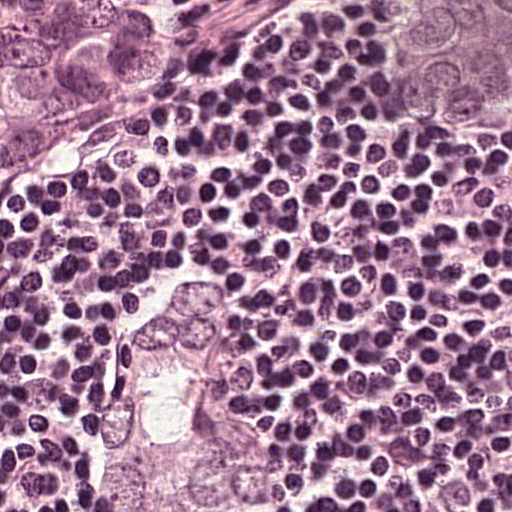
This is a crop of a whole-slide image: an H&E-stained breast-cancer sentinel lymph node section at roughly 40× magnification (the crop spans about 0.12 mm).
Outlines of three tumour regions, largest first (closed clockwise paths, crop pixels): region 1: (0, 0), (289, 0), (205, 56), (135, 164), (87, 186), (68, 204), (1, 222); region 2: (210, 268), (228, 286), (247, 326), (257, 418), (285, 479), (273, 508), (107, 511), (83, 500), (91, 408), (118, 329), (147, 286); region 3: (394, 0), (511, 0), (511, 146), (464, 166), (442, 166), (439, 160), (416, 156), (372, 89), (372, 38).
About 35% of the image area is annotated as tumour.